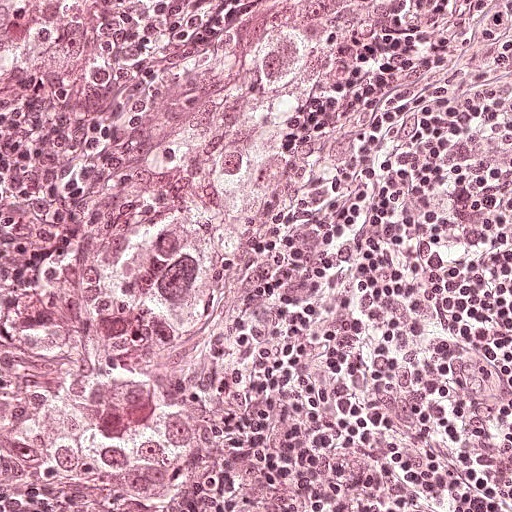
H&E-stained section of a sentinel lymph node (breast cancer), from a whole-slide image, viewed at about 20×: the field is about 0.25 mm across.
The outlined metastatic tumour's edge, as a closed clockwise path of 7 points: (0, 0), (413, 0), (334, 182), (268, 280), (222, 464), (189, 511), (0, 511).
About 60% of this field is tumour.